Question: 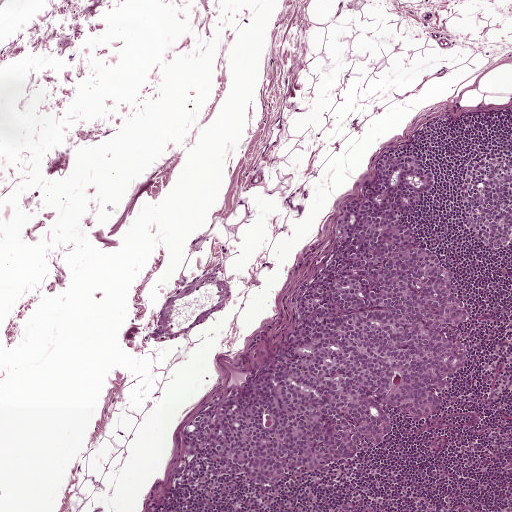
A 1-mm field of an H&E-stained sentinel lymph node from a breast-cancer patient (whole-slide image), shown at about 5×.
What fraction of the image area is metastatic tumour?

Choices:
 (A) about 25% to 45%
 (B) about 5% or less
 (C) about 10% to 20%
 (D) none: no tumour is outlined
 (E) about 50% or more

Answer: (C) about 10% to 20%
About 20% of the field is tumour.
The outlined metastatic tumour's edge, as a closed clockwise path of 24 points: (408, 154), (435, 174), (417, 212), (402, 216), (451, 261), (469, 308), (467, 362), (448, 406), (422, 421), (383, 405), (395, 429), (381, 446), (286, 484), (266, 490), (210, 476), (184, 488), (173, 471), (185, 424), (252, 386), (293, 327), (294, 290), (318, 274), (342, 208), (386, 156).